Image:
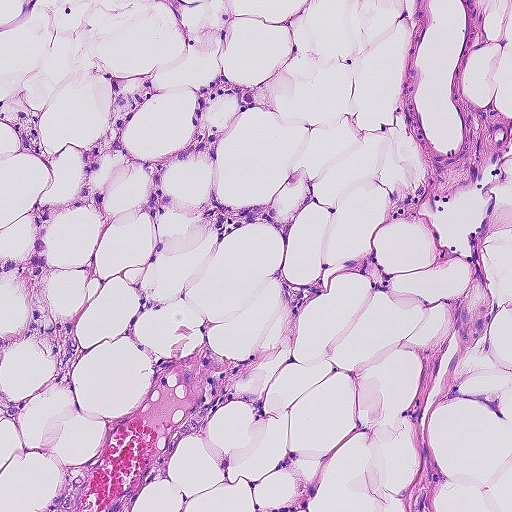
This is a crop of a whole-slide image: an H&E-stained breast-cancer sentinel lymph node section at roughly 10× magnification (the crop spans about 0.46 mm).
Question:
Where is the metastatic tumour in this field?
Answer:
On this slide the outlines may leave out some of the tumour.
Outlines of five tumour regions, largest first (closed clockwise paths, crop pixels): region 1: (152, 65), (121, 142), (148, 154), (178, 140), (214, 70), (272, 90), (276, 107), (220, 145), (218, 192), (276, 193), (295, 281), (370, 248), (395, 288), (353, 274), (295, 322), (262, 222), (218, 250), (203, 222), (172, 214), (149, 264), (142, 216), (60, 213), (46, 284), (84, 349), (77, 396), (45, 390), (20, 427), (2, 424), (0, 333), (24, 303), (24, 286), (0, 284), (0, 223), (43, 178), (1, 127), (7, 96), (46, 109), (41, 141), (82, 143), (108, 82); region 2: (302, 448), (306, 478), (314, 462), (327, 452), (331, 451), (318, 498), (308, 510), (249, 511), (250, 499), (246, 486), (230, 486), (218, 472), (216, 456), (232, 460), (243, 472), (259, 470), (286, 453); region 3: (268, 387), (266, 404), (268, 414), (252, 420), (245, 406), (229, 408), (217, 420), (211, 435), (194, 437), (180, 446), (171, 460), (170, 482), (153, 485), (139, 494), (134, 511), (102, 511), (124, 481), (160, 448), (179, 421), (206, 401), (238, 394), (254, 395); region 4: (134, 415), (112, 442), (92, 490), (85, 511), (38, 511), (58, 469), (90, 458), (101, 446), (109, 417); region 5: (179, 486), (186, 502), (186, 511), (176, 511).
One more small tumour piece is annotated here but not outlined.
About 20% of the image area is annotated as tumour.